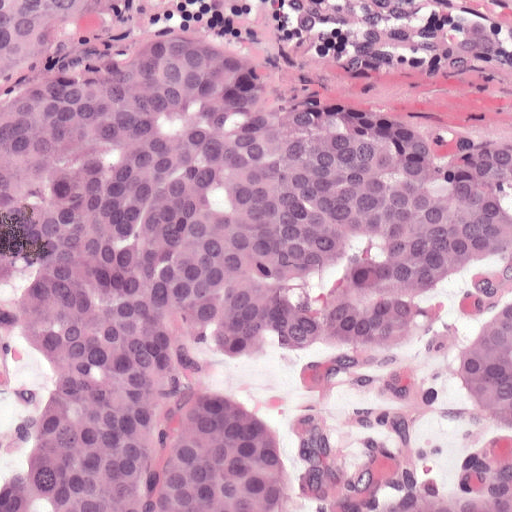
Lymph node section stained with H&E, from a whole-slide image of a breast-cancer sentinel node. Magnification about 20×, about 0.25 mm across the frame.
One metastatic tumour region; its boundary, reduced to 7 corners and listed clockwise: (0, 0), (174, 0), (272, 48), (376, 74), (511, 130), (511, 511), (0, 511).
The annotated tumour makes up about 90% of the crop.